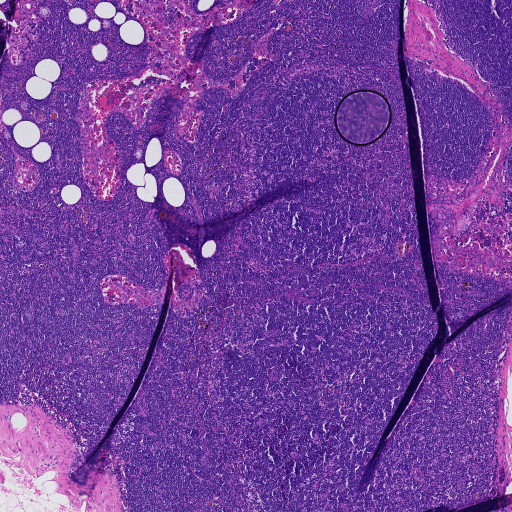
This is a crop of a whole-slide image: an H&E-stained breast-cancer sentinel lymph node section at roughly 2.5× magnification (the crop spans about 1.9 mm).